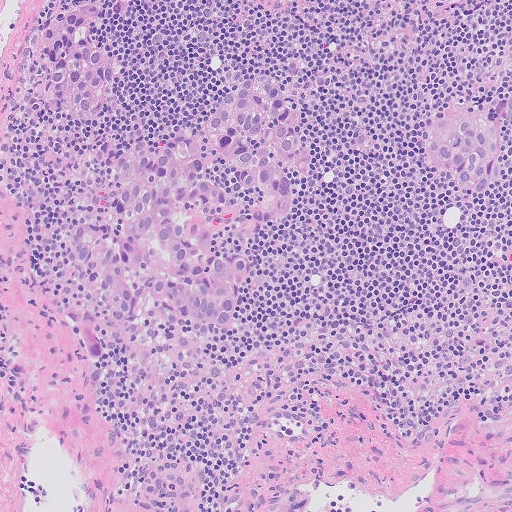
A 0.51-mm field of an H&E-stained sentinel lymph node from a breast-cancer patient (whole-slide image), shown at about 10×.
Outlines of four tumour regions, largest first (closed clockwise paths, crop pixels): region 1: (271, 74), (293, 101), (310, 151), (283, 220), (246, 244), (220, 236), (219, 249), (246, 261), (235, 330), (210, 334), (155, 317), (122, 336), (111, 330), (98, 367), (85, 362), (70, 336), (102, 316), (69, 257), (70, 228), (109, 218), (112, 164), (128, 144), (197, 126), (246, 75); region 2: (81, 2), (96, 2), (104, 10), (92, 34), (115, 48), (117, 78), (114, 90), (97, 114), (86, 122), (72, 122), (60, 116), (48, 108), (38, 94), (38, 80), (24, 56), (24, 42), (43, 17), (55, 9); region 3: (485, 99), (498, 126), (500, 139), (498, 165), (491, 192), (478, 196), (464, 194), (446, 174), (434, 170), (424, 162), (420, 149), (432, 122), (442, 110); region 4: (511, 85), (511, 128), (504, 116), (506, 102).
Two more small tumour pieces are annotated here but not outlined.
About 20% of this field is tumour.